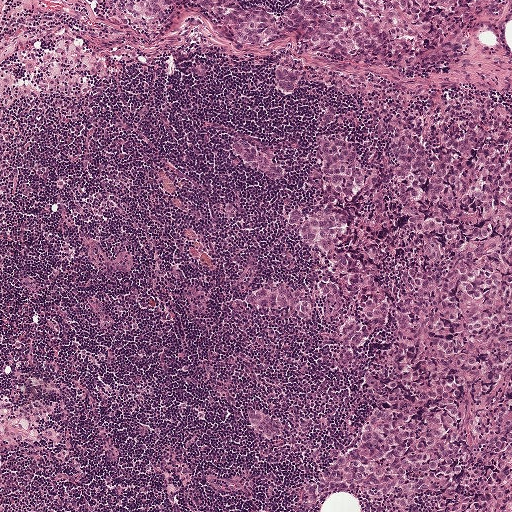
Lymph node section stained with H&E, from a whole-slide image of a breast-cancer sentinel node. Magnification about 5×, about 1 mm across the frame.
Two metastatic tumour regions, each outlined as a closed clockwise path in crop pixels (x, y), largest first: region 1: (365, 92), (511, 108), (511, 511), (374, 511), (352, 490), (300, 500), (325, 463), (266, 436), (246, 410), (259, 406), (338, 444), (361, 387), (330, 356), (323, 326), (266, 311), (245, 283), (323, 274), (286, 212), (323, 190), (239, 168), (224, 139), (303, 160), (312, 112); region 2: (154, 0), (487, 0), (441, 51), (400, 54), (363, 79), (331, 84), (302, 70), (297, 88), (285, 94), (274, 83), (277, 69), (300, 69), (284, 55), (250, 60), (235, 54), (192, 28), (172, 35), (147, 33), (140, 25), (140, 10).
About 40% of this field is tumour.